Image:
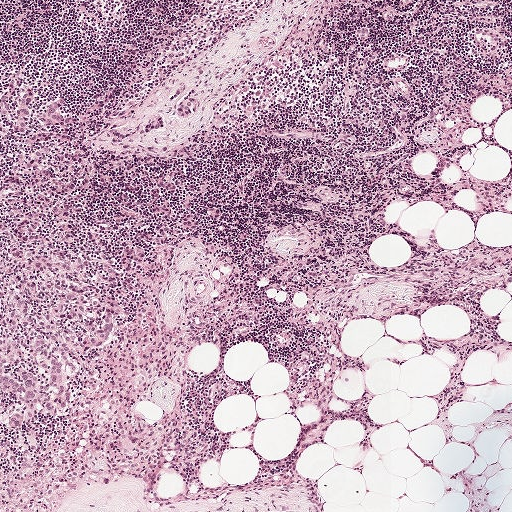
This is a crop of a whole-slide image: an H&E-stained breast-cancer sentinel lymph node section at roughly 5× magnification (the crop spans about 1 mm).
Question:
Is there metastatic carcinoma in this field?
Answer:
Yes.
Boundaries of three metastatic tumour regions, simplified and listed clockwise, largest first: region 1: (8, 85), (40, 91), (40, 121), (47, 102), (67, 97), (63, 111), (91, 117), (97, 182), (74, 237), (93, 264), (90, 282), (104, 288), (107, 312), (117, 304), (107, 343), (82, 349), (67, 409), (52, 413), (46, 400), (23, 430), (0, 425), (0, 102); region 2: (160, 115), (164, 116), (165, 122), (165, 125), (161, 128), (154, 129), (149, 133), (145, 134), (141, 134), (140, 132), (140, 126), (144, 125), (146, 121), (149, 118); region 3: (185, 97), (192, 102), (193, 114), (188, 117), (185, 117), (179, 115), (177, 110), (176, 106), (178, 103).
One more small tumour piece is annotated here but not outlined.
About 10% of the image area is annotated as tumour.